This is a crop of a whole-slide image: an H&E-stained breast-cancer sentinel lymph node section at roughly 2.5× magnification (the crop spans about 2.0 mm).
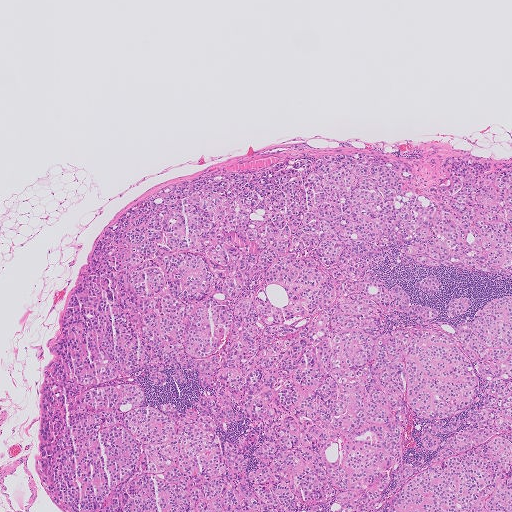
Question: Which parts of this field are metastatic tumour? Answer with the outline of each region, in pixels.
Answer: Outlines of three tumour regions, largest first (closed clockwise paths, crop pixels): region 1: (354, 151), (429, 176), (449, 158), (511, 158), (511, 277), (376, 270), (446, 318), (511, 293), (511, 511), (56, 511), (43, 495), (50, 340), (90, 244), (144, 194), (283, 154); region 2: (463, 293), (473, 299), (468, 312), (456, 317), (447, 317), (444, 309), (450, 297); region 3: (420, 276), (442, 277), (442, 291), (429, 294), (416, 289).
About 60% of the image area is annotated as tumour.